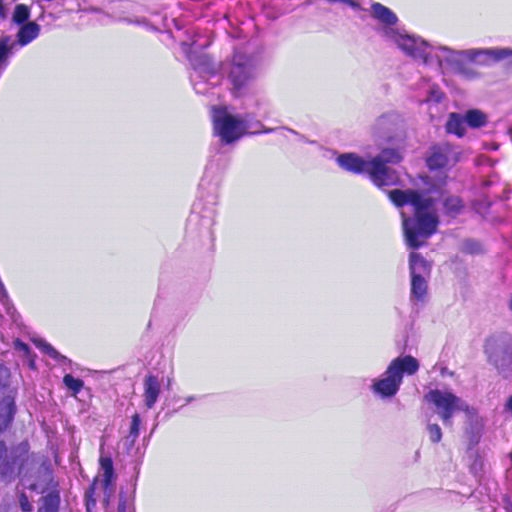
H&E-stained section of a sentinel lymph node (breast cancer), from a whole-slide image, viewed at about 40×: the field is about 0.12 mm across.
Outlines of two tumour regions, largest first (closed clockwise paths, crop pixels): region 1: (71, 0), (361, 0), (416, 46), (511, 51), (511, 106), (459, 144), (480, 218), (511, 270), (511, 480), (500, 509), (478, 496), (402, 495), (400, 451), (372, 380), (395, 366), (410, 214), (350, 163), (295, 137), (220, 148), (195, 84), (150, 22), (73, 9); region 2: (0, 355), (22, 416), (65, 481), (70, 511), (0, 511).
The annotated tumour makes up about 30% of the crop.